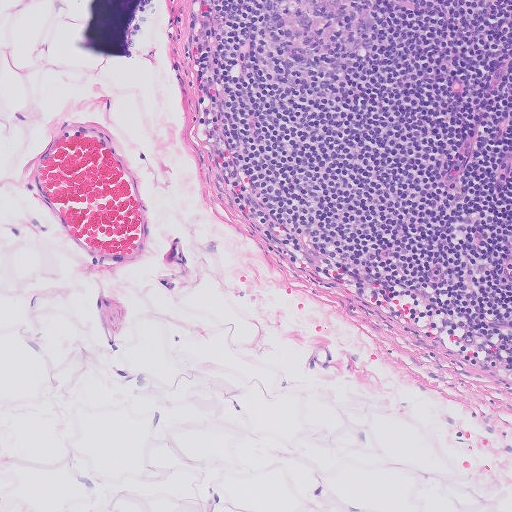
A 0.51-mm field of an H&E-stained sentinel lymph node from a breast-cancer patient (whole-slide image), shown at about 10×.